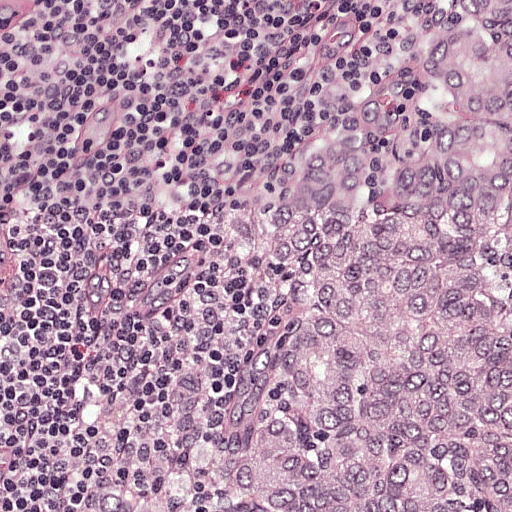
A 0.25-mm field of an H&E-stained sentinel lymph node from a breast-cancer patient (whole-slide image), shown at about 20×.
Metastatic tumour outline, simplified to 8 points and listed clockwise in crop pixels (x, y): (511, 0), (511, 511), (101, 511), (130, 354), (154, 339), (204, 221), (277, 112), (413, 1).
Tumour covers about 60% of the frame.